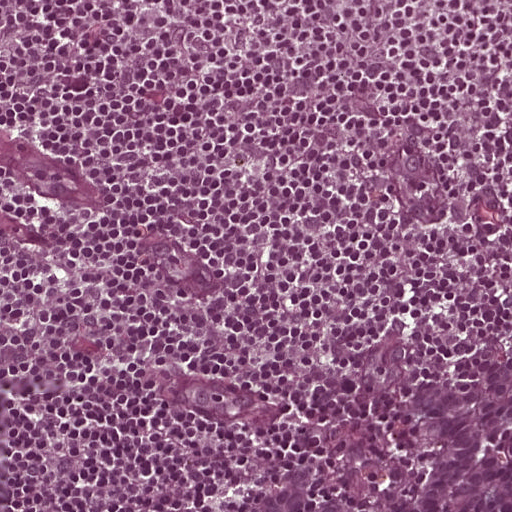
H&E-stained section of a sentinel lymph node (breast cancer), from a whole-slide image, viewed at about 20×: the field is about 0.25 mm across.
Question: Outline the metastatic carcinoma in this image, as closed paths of (x, y) pixel coordinates.
Answer: Tumour region outline (a closed clockwise path, crop pixels): (509, 316), (511, 511), (224, 511), (318, 377), (346, 355), (408, 328).
About 15% of this field is tumour.